Image:
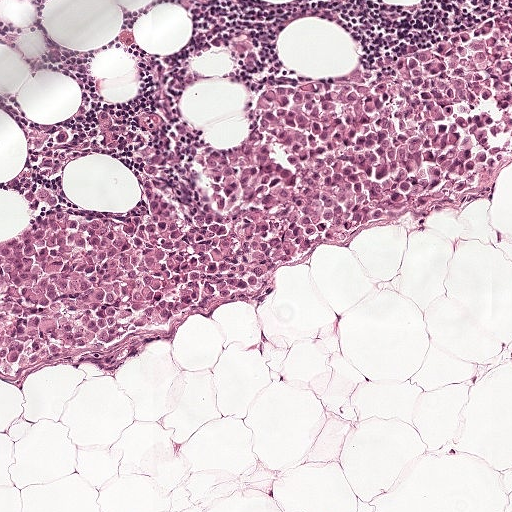
H&E-stained section of a sentinel lymph node (breast cancer), from a whole-slide image, viewed at about 10×: the field is about 0.5 mm across.
Question:
Where is the metastatic tumour in this field?
Answer:
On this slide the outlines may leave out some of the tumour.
Tumour region outline (a closed clockwise path, crop pixels): (460, 32), (511, 40), (511, 152), (490, 170), (350, 222), (239, 294), (112, 330), (75, 358), (0, 368), (0, 240), (48, 206), (134, 215), (153, 192), (181, 216), (200, 216), (205, 150), (253, 135), (308, 82).
About 30% of the image area is annotated as tumour.